Image:
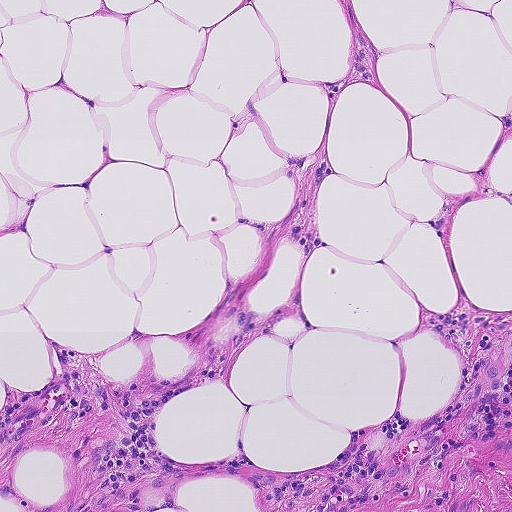
This is a crop of a whole-slide image: an H&E-stained breast-cancer sentinel lymph node section at roughly 10× magnification (the crop spans about 0.46 mm).
Question:
Is there metastatic carcinoma in this field?
Answer:
No. No metastatic tumour is outlined in this field.